A 0.23-mm field of an H&E-stained sentinel lymph node from a breast-cancer patient (whole-slide image), shown at about 20×.
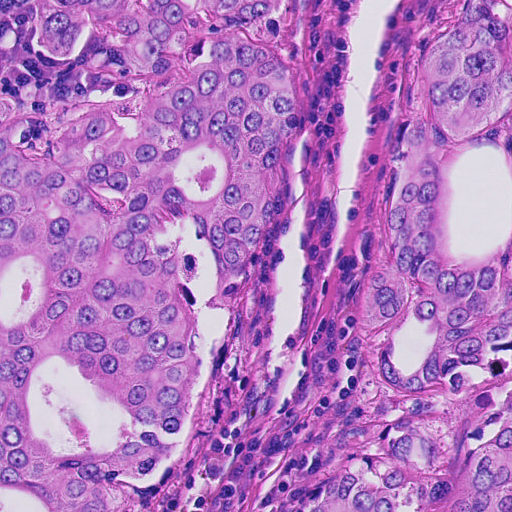
Two metastatic tumour regions, each outlined as a closed clockwise path in crop pixels (x, y), largest first: region 1: (0, 0), (292, 0), (303, 86), (286, 230), (276, 262), (238, 300), (232, 338), (182, 439), (131, 511), (0, 511); region 2: (453, 0), (511, 0), (511, 511), (294, 511), (366, 422), (370, 386), (352, 310), (359, 234), (410, 48).
About 75% of the image area is annotated as tumour.